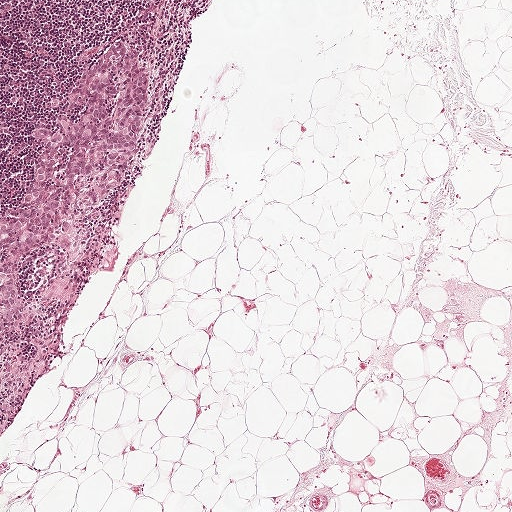
Lymph node section stained with H&E, from a whole-slide image of a breast-cancer sentinel node. Magnification about 5×, about 1 mm across the frame.
One metastatic tumour region; its boundary, reduced to 21 corners and listed clockwise: (132, 43), (153, 61), (143, 163), (129, 188), (89, 213), (88, 240), (76, 256), (59, 262), (49, 246), (24, 261), (20, 286), (28, 313), (0, 343), (0, 228), (17, 212), (31, 179), (34, 136), (61, 121), (77, 88), (95, 72), (110, 45).
About 10% of this field is tumour.